Image:
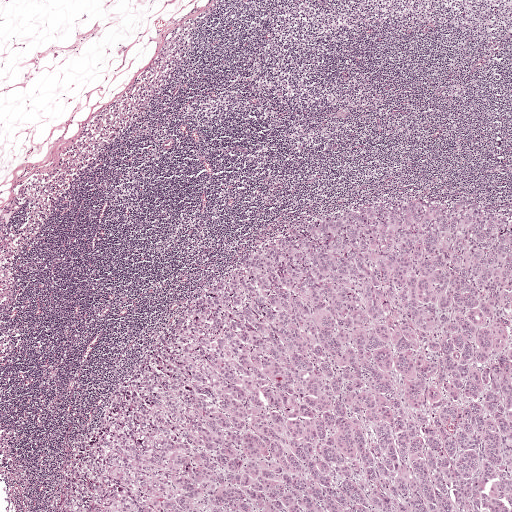
Lymph node section stained with H&E, from a whole-slide image of a breast-cancer sentinel node. Magnification about 2.5×, about 2.0 mm across the frame.
Question:
Show where the tumour is in this image.
Answer:
Metastatic tumour outline, simplified to 7 points and listed clockwise in crop pixels (x, y): (415, 198), (511, 211), (511, 511), (45, 511), (135, 359), (227, 265), (296, 228).
Tumour covers about 40% of the frame.